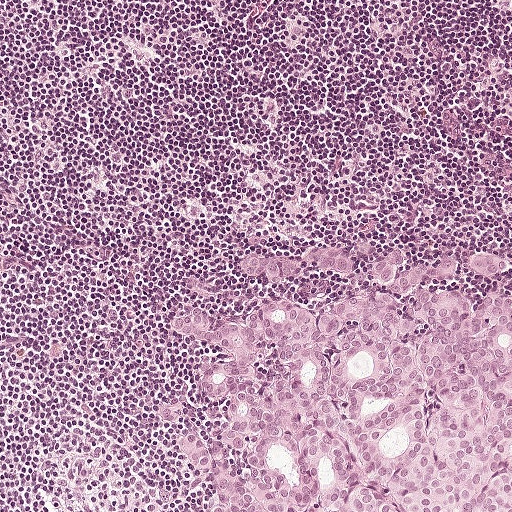
This is a crop of a whole-slide image: an H&E-stained breast-cancer sentinel lymph node section at roughly 10× magnification (the crop spans about 0.5 mm).
Question: Where is the metastatic tumour in this field? Give each region's outline as (x, y) pixel points.
Answer: One metastatic tumour region; its boundary, reduced to 19 corners and listed clockwise: (318, 236), (354, 236), (421, 257), (470, 246), (510, 262), (511, 511), (203, 511), (203, 477), (162, 418), (170, 402), (215, 412), (198, 380), (197, 343), (170, 328), (191, 311), (242, 314), (254, 288), (242, 255), (292, 255).
About 30% of this field is tumour.